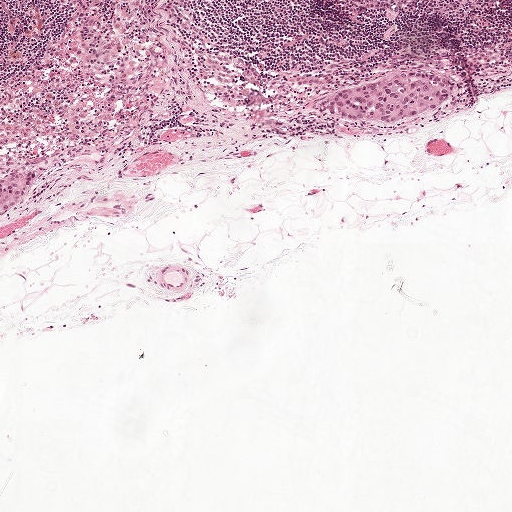
This is a crop of a whole-slide image: an H&E-stained breast-cancer sentinel lymph node section at roughly 5× magnification (the crop spans about 1 mm).
Question: Where is the metastatic tumour in this field?
Answer: Outlines of two tumour regions, largest first (closed clockwise paths, crop pixels): region 1: (395, 70), (426, 73), (451, 81), (455, 88), (454, 96), (437, 115), (395, 131), (353, 127), (321, 107), (319, 98), (326, 90); region 2: (23, 162), (35, 163), (35, 174), (22, 204), (16, 212), (0, 221), (0, 170).
About 5% of the image area is annotated as tumour.